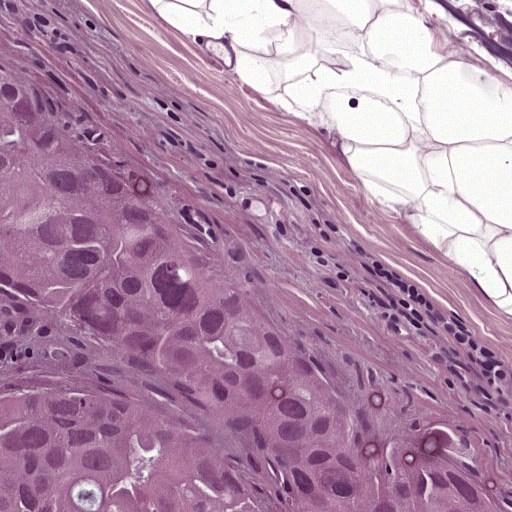
Lymph node section stained with H&E, from a whole-slide image of a breast-cancer sentinel node. Magnification about 20×, about 0.25 mm across the frame.
Tumour region outline (a closed clockwise path, crop pixels): (0, 45), (133, 169), (391, 347), (511, 482), (511, 511), (0, 511), (0, 391), (86, 364), (75, 330), (4, 302).
The annotated tumour makes up about 50% of the crop.